Question: 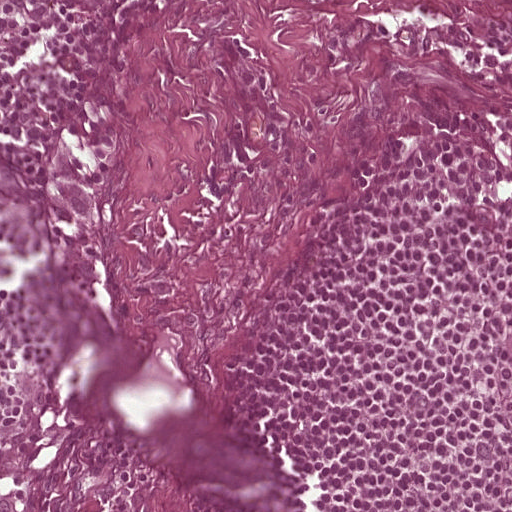
Which magnification is this H&E lymph node field most likely shown at?

Choices:
 (A) about 2.5×
 (B) about 5×
 (C) about 10×
 (D) about 40×
 (E) about 20×

Answer: (E) about 20×
H&E-stained section of a sentinel lymph node (breast cancer), from a whole-slide image, viewed at about 20×: the field is about 0.25 mm across.